Question: 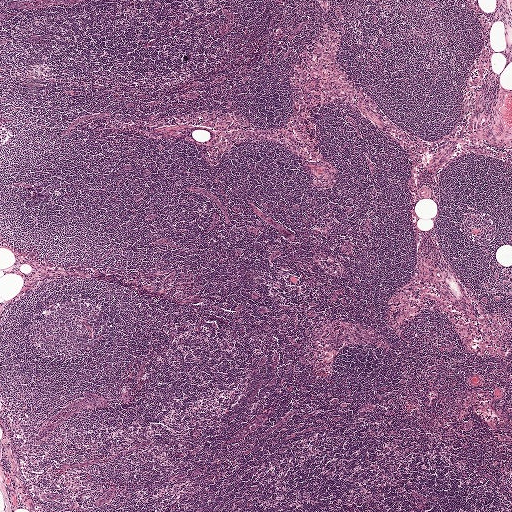
At roughly what magnification is this field shown?

Choices:
 (A) about 40×
 (B) about 5×
 (C) about 20×
 (D) about 2.5×
 (E) about 10×

Answer: (D) about 2.5×
H&E-stained section of a sentinel lymph node (breast cancer), from a whole-slide image, viewed at about 2.5×: the field is about 2.0 mm across.